Lymph node section stained with H&E, from a whole-slide image of a breast-cancer sentinel node. Magnification about 5×, about 0.93 mm across the frame.
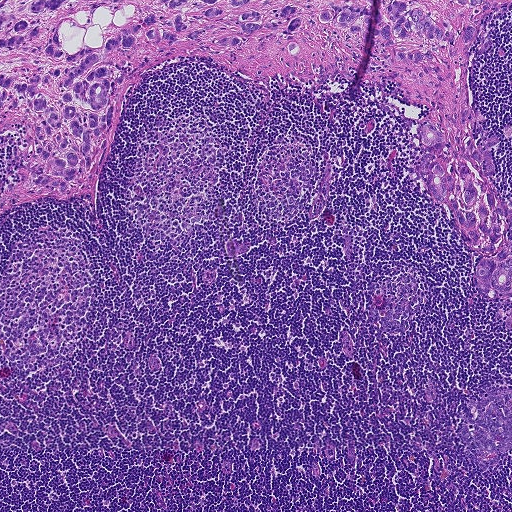
Question: Describe where the metastatic carcinoma lies in this crop.
Answer: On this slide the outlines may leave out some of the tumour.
Tumour region outline (a closed clockwise path, crop pixels): (0, 0), (511, 0), (483, 15), (467, 75), (476, 144), (511, 127), (490, 177), (511, 207), (511, 300), (474, 284), (484, 257), (418, 173), (432, 109), (394, 82), (313, 67), (260, 80), (172, 57), (129, 85), (80, 197), (18, 198).
The annotated tumour makes up about 25% of the crop.